H&E-stained section of a sentinel lymph node (breast cancer), from a whole-slide image, viewed at about 5×: the field is about 1 mm across.
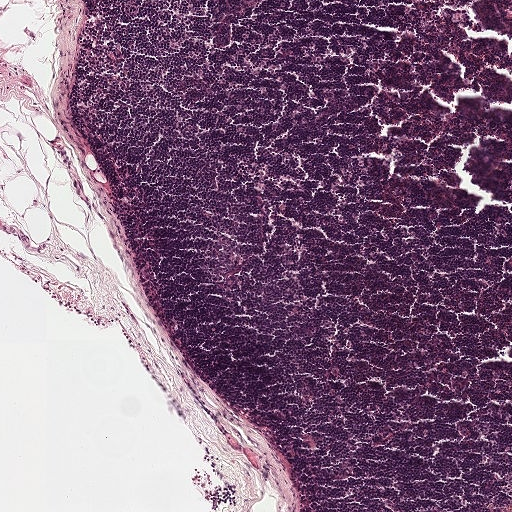
Question: Is any metastatic breast cancer visible in this crop?
Answer: No: no metastatic tumour is outlined anywhere in this field.